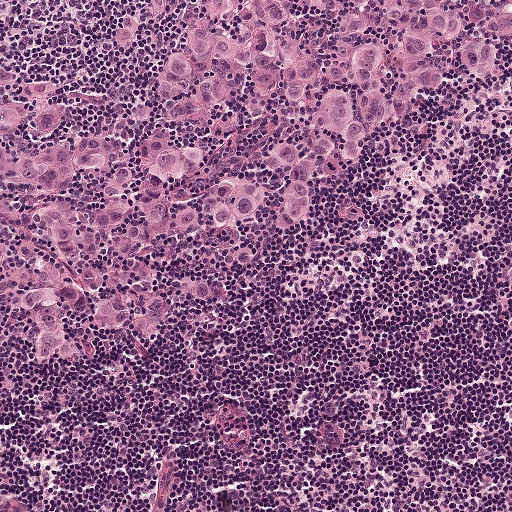
This is a crop of a whole-slide image: an H&E-stained breast-cancer sentinel lymph node section at roughly 10× magnification (the crop spans about 0.5 mm).
Question: Describe where the metastatic carcinoma lies in this crop.
Answer: One metastatic tumour region; its boundary, reduced to 8 corners and listed clockwise: (0, 0), (511, 0), (511, 82), (417, 125), (303, 222), (234, 301), (166, 343), (2, 380).
Tumour covers about 50% of the frame.

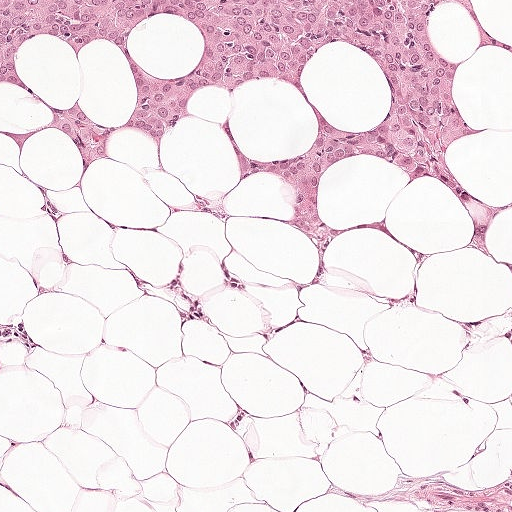
A 0.5-mm field of an H&E-stained sentinel lymph node from a breast-cancer patient (whole-slide image), shown at about 10×.
Question: Describe where the metastatic carcinoma lies in this crop.
Answer: Tumour region outline (a closed clockwise path, crop pixels): (475, 0), (482, 20), (489, 28), (497, 35), (511, 42), (511, 52), (478, 44), (469, 10), (464, 2), (459, 1).
One more annotated tumour region covers about 20% of the frame and lies mostly in its top half.
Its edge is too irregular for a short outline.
Tumour covers about 20% of the frame.

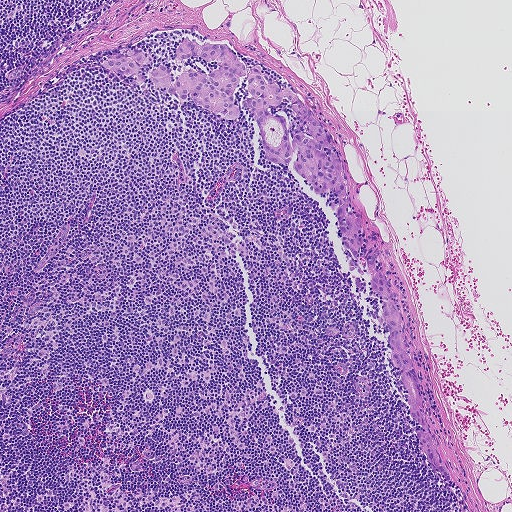
This is a crop of a whole-slide image: an H&E-stained breast-cancer sentinel lymph node section at roughly 5× magnification (the crop spans about 0.93 mm).
Question: Describe where the metastatic carcinoma lies in this crop.
Answer: Metastatic tumour outline, simplified to 40 points and listed clockwise in crop pixels (x, y): (186, 35), (227, 44), (248, 71), (256, 64), (270, 84), (288, 86), (331, 134), (349, 214), (360, 215), (368, 246), (381, 248), (376, 271), (391, 290), (450, 480), (420, 448), (366, 249), (359, 260), (345, 248), (329, 207), (336, 194), (313, 192), (295, 154), (282, 165), (267, 158), (241, 106), (252, 96), (248, 76), (233, 92), (232, 120), (162, 90), (150, 66), (140, 68), (145, 81), (100, 64), (124, 49), (171, 68), (173, 84), (180, 70), (219, 66), (177, 59).
Tumour covers about 5% of the frame.

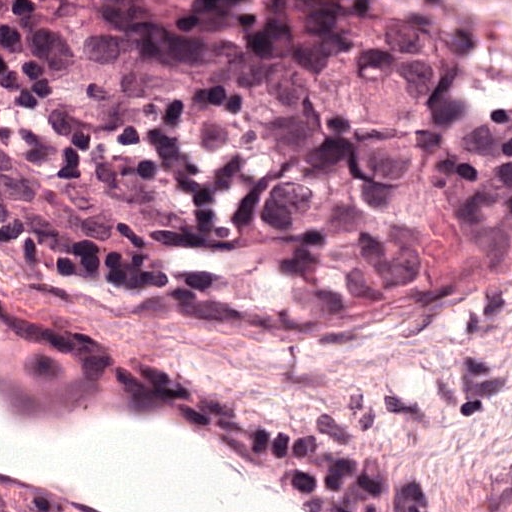
This is a crop of a whole-slide image: an H&E-stained breast-cancer sentinel lymph node section at roughly 40× magnification (the crop spans about 0.12 mm).
Question: Describe where the metastatic carcinoma lies in this crop.
Answer: One metastatic tumour region; its boundary, reduced to 9 corners and listed clockwise: (464, 35), (505, 46), (511, 220), (390, 283), (231, 300), (112, 290), (0, 227), (0, 68), (142, 68).
About 45% of the image area is annotated as tumour.